Question: 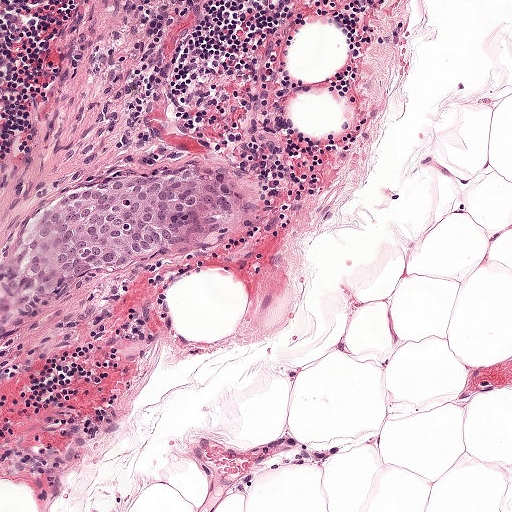
This is a crop of a whole-slide image: an H&E-stained breast-cancer sentinel lymph node section at roughly 10× magnification (the crop spans about 0.5 mm).
Estimate the proportion of this field that is metastatic tumour.

Choices:
 (A) about 5% or less
 (B) about 50% or more
 (C) about 10% to 20%
 (D) about 25% to 45%
 (E) none: no tumour is outlined

Answer: (A) about 5% or less
About 5% of the field is tumour.
The outlined metastatic tumour's edge, as a closed clockwise path of 14 points: (217, 164), (233, 170), (239, 188), (216, 230), (150, 260), (98, 272), (56, 292), (39, 307), (6, 309), (9, 271), (59, 200), (98, 190), (134, 172), (176, 174).